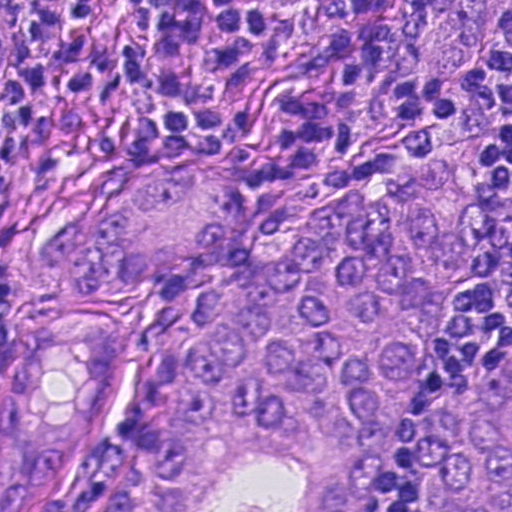
This is a crop of a whole-slide image: an H&E-stained breast-cancer sentinel lymph node section at roughly 40× magnification (the crop spans about 0.12 mm).
Outlines of six tumour regions, largest first (closed clockwise paths, crop pixels): region 1: (482, 121), (484, 217), (368, 511), (92, 511), (110, 496), (191, 324), (338, 200); region 2: (162, 164), (248, 175), (251, 218), (144, 292), (102, 297), (125, 313), (135, 355), (119, 398), (68, 475), (35, 504), (12, 511), (0, 511), (0, 382), (44, 291), (22, 253), (53, 222); region 3: (511, 333), (511, 511), (412, 511), (419, 471), (402, 453), (490, 366); region 4: (428, 0), (511, 0), (511, 14), (461, 79), (420, 79), (400, 46); region 5: (0, 0), (14, 0), (10, 5), (6, 61), (0, 81); region 6: (257, 0), (309, 0), (276, 14).
The annotated tumour makes up about 55% of the crop.